H&E-stained section of a sentinel lymph node (breast cancer), from a whole-slide image, viewed at about 20×: the field is about 0.25 mm across.
Image:
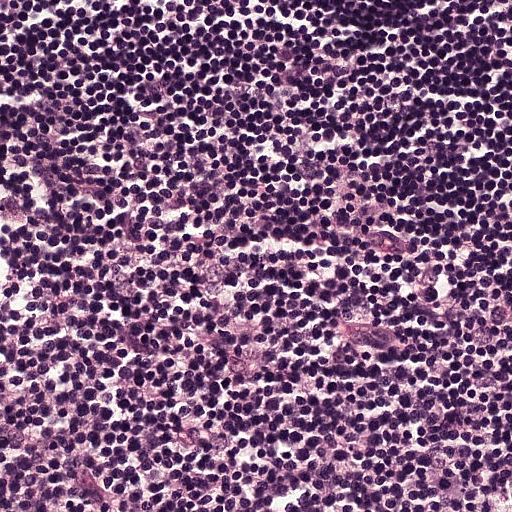
Question:
Is any metastatic breast cancer visible in this crop?
Answer:
No, this field holds no outlined metastasis.